Image:
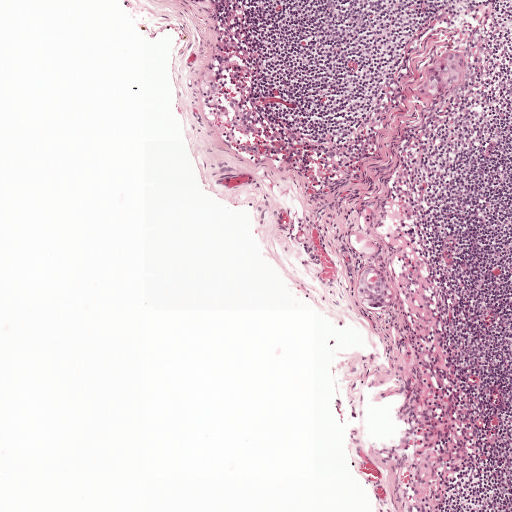
A 1-mm field of an H&E-stained sentinel lymph node from a breast-cancer patient (whole-slide image), shown at about 5×.
Question:
Trace the edge of each tumour region in this crop, as (x, y) pixel points.
Answer:
Two metastatic tumour regions, each outlined as a closed clockwise path in crop pixels (x, y), largest first: region 1: (369, 265), (392, 275), (397, 293), (387, 309), (368, 313), (355, 299), (357, 280); region 2: (456, 50), (463, 53), (465, 64), (465, 77), (456, 88), (437, 97), (427, 97), (416, 90), (429, 66).
The annotated tumour makes up under 5% of the crop.